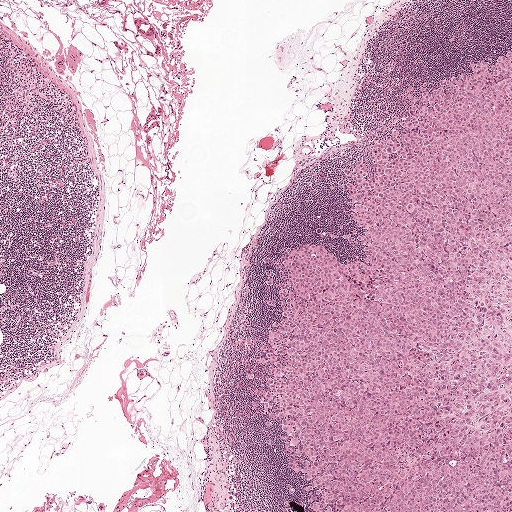
H&E-stained section of a sentinel lymph node (breast cancer), from a whole-slide image, viewed at about 2.5×: the field is about 2.0 mm across.
Boundaries of two metastatic tumour regions, simplified and listed clockwise, largest first: region 1: (511, 50), (511, 511), (308, 511), (274, 402), (249, 387), (272, 320), (277, 257), (300, 239), (353, 249), (344, 180), (357, 150), (439, 80); region 2: (287, 483), (296, 488), (294, 489), (301, 491), (304, 511), (278, 511), (281, 508), (283, 492), (285, 486).
The annotated tumour makes up about 35% of the crop.